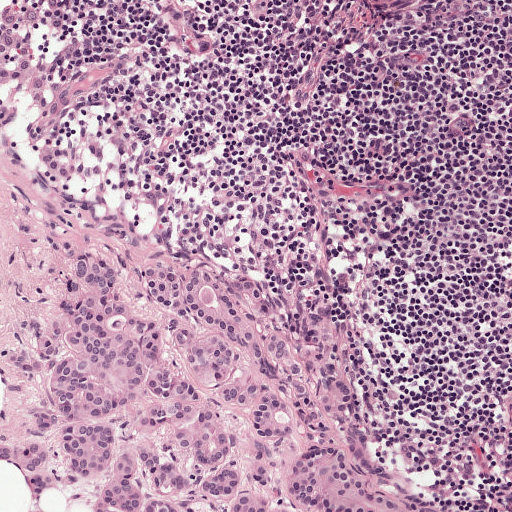
This is a crop of a whole-slide image: an H&E-stained breast-cancer sentinel lymph node section at roughly 10× magnification (the crop spans about 0.5 mm).
Outlines of two tumour regions, largest first (closed clockwise paths, crop pixels): region 1: (82, 250), (158, 319), (170, 368), (236, 432), (223, 466), (274, 510), (290, 459), (322, 445), (408, 511), (95, 511), (135, 450), (188, 473), (220, 468), (195, 464), (170, 426), (139, 432), (165, 398), (144, 384), (96, 423), (114, 450), (88, 477), (61, 453), (75, 424), (46, 432), (47, 511), (29, 511), (32, 472), (0, 462), (0, 438), (24, 440), (55, 406), (51, 379), (5, 353), (28, 346), (34, 318), (70, 348), (79, 300), (66, 283); region 2: (161, 257), (195, 259), (244, 277), (270, 300), (280, 335), (310, 380), (345, 380), (351, 396), (325, 415), (327, 433), (312, 443), (298, 437), (296, 421), (279, 448), (271, 482), (258, 487), (252, 477), (257, 442), (248, 427), (250, 410), (224, 406), (192, 376), (144, 282), (145, 264).
About 20% of the image area is annotated as tumour.